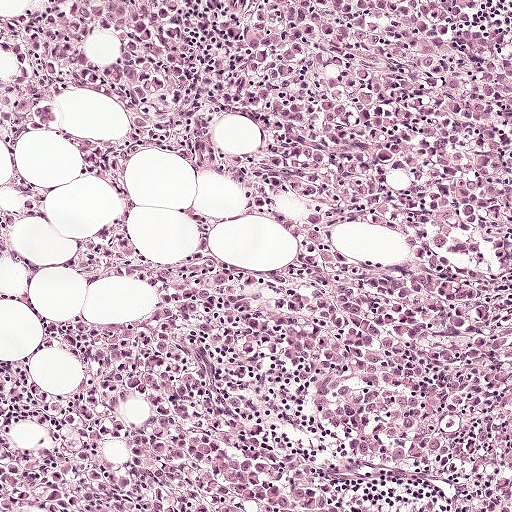
H&E-stained section of a sentinel lymph node (breast cancer), from a whole-slide image, viewed at about 10×: the field is about 0.5 mm across.
Metastatic tumour is annotated in this field.
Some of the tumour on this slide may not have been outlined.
Outlines of three tumour regions, largest first (closed clockwise paths, crop pixels): region 1: (511, 0), (511, 191), (421, 195), (380, 219), (304, 201), (272, 141), (250, 122), (149, 110), (129, 33), (98, 2); region 2: (184, 417), (203, 417), (302, 458), (386, 510), (147, 511), (142, 467), (158, 430); region 3: (511, 493), (511, 511), (467, 511), (472, 510), (478, 510), (490, 504), (494, 504), (497, 500), (501, 499), (503, 497).
The annotated tumour makes up about 30% of the crop.